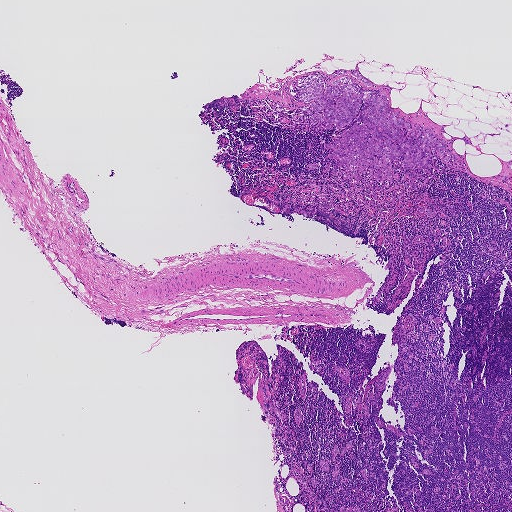
A 1.9-mm field of an H&E-stained sentinel lymph node from a breast-cancer patient (whole-slide image), shown at about 2.5×.
Four metastatic tumour regions, each outlined as a closed clockwise path in crop pixels (x, y), largest first: region 1: (314, 73), (331, 85), (345, 76), (359, 90), (384, 91), (388, 108), (414, 131), (418, 125), (431, 127), (450, 139), (452, 152), (466, 170), (448, 167), (438, 155), (430, 172), (404, 169), (402, 156), (391, 162), (397, 180), (379, 182), (357, 170), (354, 176), (340, 161), (328, 158), (334, 150), (325, 146), (350, 125), (302, 128), (290, 116), (310, 102), (294, 99), (297, 80); region 2: (341, 69), (347, 70), (351, 69), (355, 70), (364, 77), (373, 82), (373, 84), (375, 84), (376, 85), (376, 87), (374, 87), (371, 87), (369, 87), (361, 80), (352, 75), (348, 74), (346, 75), (342, 74), (333, 78), (332, 77), (332, 75); region 3: (419, 207), (424, 207), (430, 210), (431, 211), (433, 212), (434, 211), (436, 211), (436, 213), (435, 215), (432, 216), (426, 215), (423, 212), (419, 211), (417, 210), (417, 208); region 4: (408, 171), (410, 173), (408, 176), (412, 176), (412, 178), (409, 180), (409, 182), (406, 187), (404, 187), (403, 185), (403, 183), (408, 179), (406, 173), (406, 172).
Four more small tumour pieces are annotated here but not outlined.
The annotated tumour makes up about 5% of the crop.